This is a crop of a whole-slide image: an H&E-stained breast-cancer sentinel lymph node section at roughly 10× magnification (the crop spans about 0.46 mm).
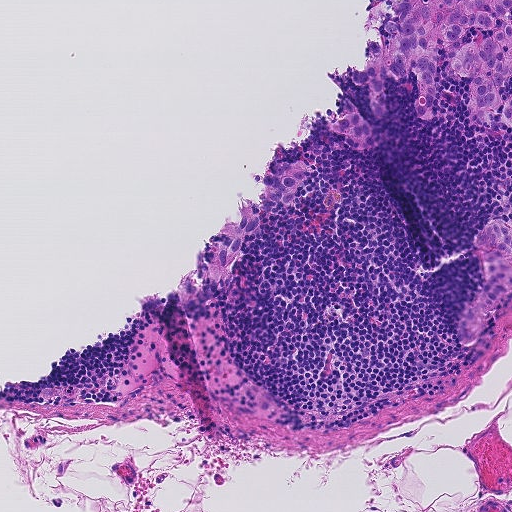
This field holds annotated metastatic tumour.
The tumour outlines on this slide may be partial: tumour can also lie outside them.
Boundaries of three metastatic tumour regions, simplified and listed clockwise, largest first: region 1: (378, 0), (511, 0), (511, 82), (496, 89), (500, 101), (511, 92), (511, 124), (508, 126), (499, 109), (480, 130), (466, 116), (471, 78), (458, 80), (446, 64), (446, 44), (439, 100), (432, 117), (420, 120), (412, 110), (416, 92), (410, 73), (387, 79), (390, 98), (373, 151), (354, 150), (341, 136), (322, 131), (325, 124), (343, 118), (344, 94), (357, 113), (373, 123), (366, 92), (350, 83), (347, 64), (359, 69), (367, 38), (385, 48), (372, 8); region 2: (498, 218), (511, 221), (511, 298), (499, 308), (480, 343), (460, 344), (457, 326), (465, 308), (477, 294), (485, 276), (480, 258), (471, 240), (480, 223); region 3: (300, 160), (310, 170), (298, 197), (285, 206), (270, 209), (260, 226), (247, 234), (233, 267), (231, 281), (218, 285), (206, 280), (219, 252), (231, 242), (207, 238), (222, 224), (237, 222), (240, 214), (236, 206), (249, 199), (258, 204), (261, 177), (270, 165).
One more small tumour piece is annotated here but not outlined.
About 10% of the image area is annotated as tumour.